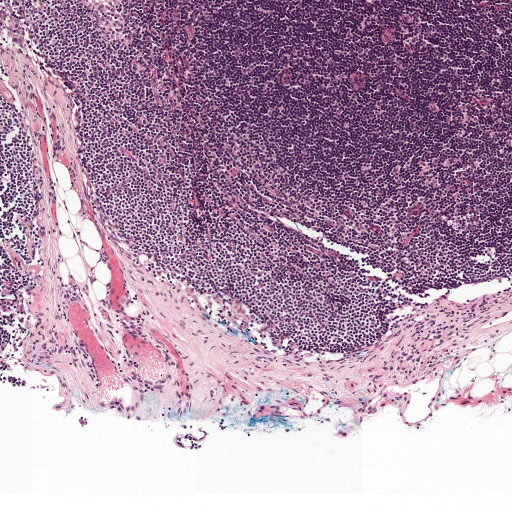
Lymph node section stained with H&E, from a whole-slide image of a breast-cancer sentinel node. Magnification about 5×, about 1 mm across the frame.